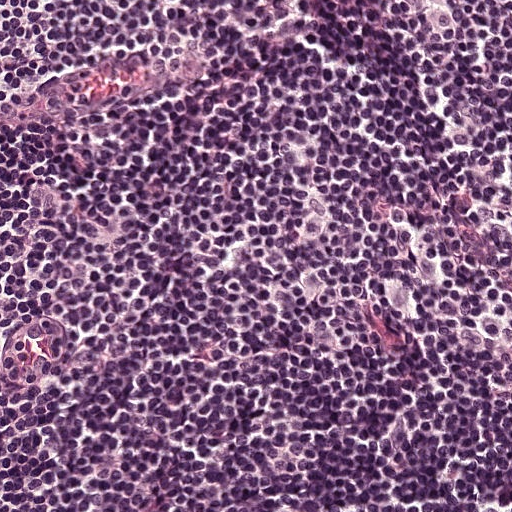
A 0.25-mm field of an H&E-stained sentinel lymph node from a breast-cancer patient (whole-slide image), shown at about 20×.